Question: 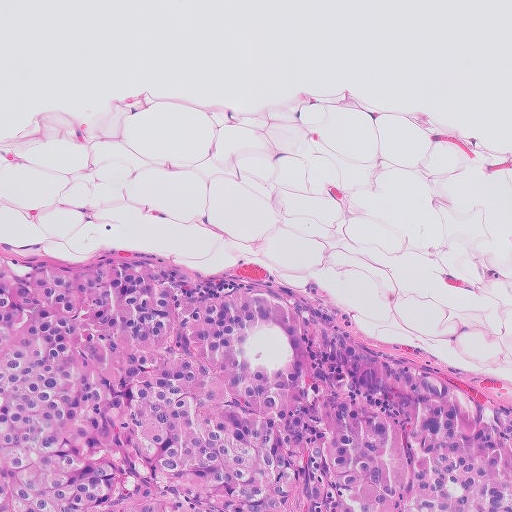
Lymph node section stained with H&E, from a whole-slide image of a breast-cancer sentinel node. Magnification about 10×, about 0.51 mm across the frame.
About how much of this crop is taken up by metastatic carcinoma?

Choices:
 (A) about 10% to 20%
 (B) about 5% or less
 (C) none: no tumour is outlined
 (D) about 25% to 45%
 (E) about 50% or more

Answer: (D) about 25% to 45%
About 40% of the field is tumour.
Metastatic tumour outline, simplified to 7 points and listed clockwise in crop pixels (x, y): (0, 252), (135, 252), (297, 290), (397, 347), (511, 434), (511, 511), (0, 511).